Question: 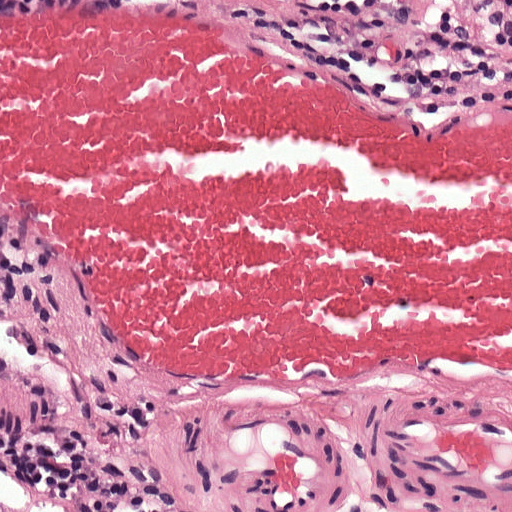
At roughly what magnification is this field shown?

Choices:
 (A) about 40×
 (B) about 10×
 (C) about 5×
 (D) about 20×
 (E) about 2.5×

Answer: (D) about 20×
H&E-stained section of a sentinel lymph node (breast cancer), from a whole-slide image, viewed at about 20×: the field is about 0.25 mm across.